Question: 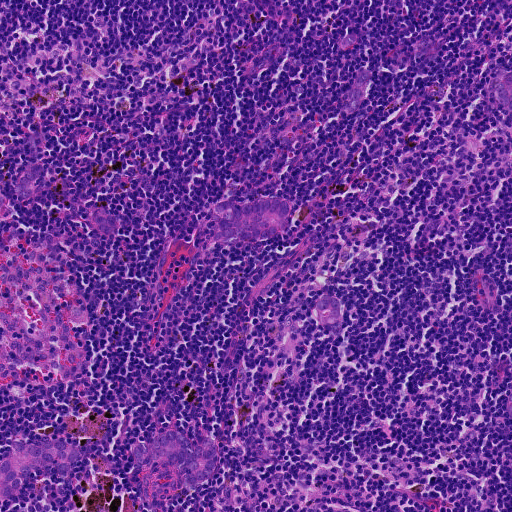
H&E-stained section of a sentinel lymph node (breast cancer), from a whole-slide image, viewed at about 10×: the field is about 0.46 mm across.
What fraction of the image area is metastatic tumour?

Choices:
 (A) about 5% or less
 (B) about 25% to 45%
 (C) none: no tumour is outlined
 (D) about 10% to 20%
 (E) about 50% or more

Answer: (A) about 5% or less
Seven metastatic tumour regions, each outlined as a closed clockwise path in crop pixels (x, y), largest first: region 1: (168, 430), (178, 432), (186, 438), (206, 436), (214, 442), (217, 452), (214, 472), (207, 479), (198, 484), (187, 486), (176, 478), (158, 470), (148, 470), (139, 476), (134, 458), (134, 448), (141, 441), (152, 441), (158, 433); region 2: (261, 198), (282, 198), (291, 204), (293, 214), (290, 224), (283, 230), (265, 239), (220, 244), (208, 224), (212, 215), (212, 205), (221, 200), (242, 204); region 3: (46, 438), (76, 444), (80, 452), (79, 462), (73, 471), (64, 476), (46, 467), (11, 498), (0, 503), (0, 463), (7, 457), (10, 447), (17, 440), (37, 442); region 4: (324, 290), (334, 291), (341, 298), (343, 308), (342, 319), (334, 324), (324, 324), (317, 316), (314, 305), (316, 296); region 5: (509, 70), (511, 70), (511, 112), (494, 100), (489, 91), (492, 81); region 6: (41, 162), (41, 172), (38, 181), (30, 187), (31, 196), (17, 196), (15, 187), (17, 177), (32, 163); region 7: (361, 68), (370, 72), (360, 100), (358, 110), (352, 116), (344, 110), (344, 100).
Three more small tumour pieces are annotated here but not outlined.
About 5% of the field is tumour.
Question: 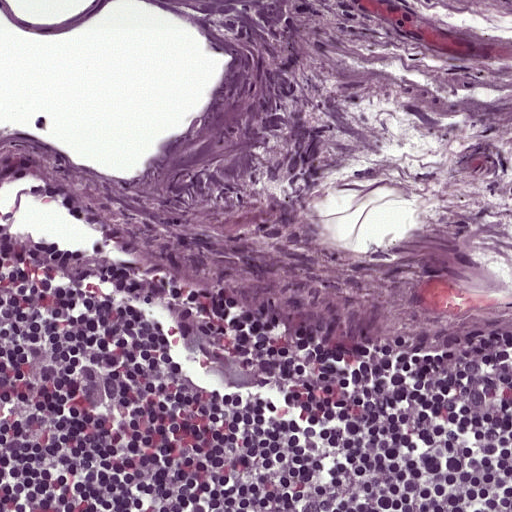
A 0.25-mm field of an H&E-stained sentinel lymph node from a breast-cancer patient (whole-slide image), shown at about 20×.
What fraction of the image area is metastatic tumour?

Choices:
 (A) about 25% to 45%
 (B) about 5% or less
 (C) about 50% or more
 (D) none: no tumour is outlined
 (E) about 10% to 20%

Answer: (B) about 5% or less
One metastatic tumour region; its boundary, reduced to 10 corners and listed clockwise: (186, 297), (220, 327), (234, 348), (260, 358), (274, 378), (256, 395), (232, 391), (207, 375), (170, 332), (164, 308).
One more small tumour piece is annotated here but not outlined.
Under 5% of the field is tumour.
Question: 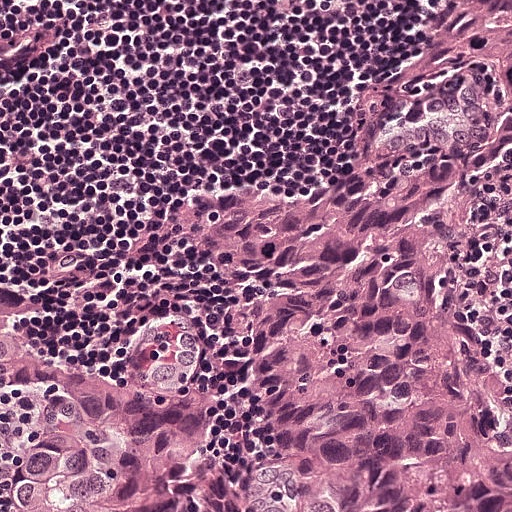
Lymph node section stained with H&E, from a whole-slide image of a breast-cancer sentinel node. Magnification about 20×, about 0.25 mm across the frame.
What fraction of the image area is metastatic tumour?

Choices:
 (A) none: no tumour is outlined
 (B) about 10% to 20%
 (C) about 50% or more
 (D) about 5% or less
 (E) about 25% to 45%

Answer: (C) about 50% or more
About 65% of the field is tumour.
The outlined metastatic tumour's edge, as a closed clockwise path of 16 points: (511, 0), (511, 511), (0, 511), (0, 296), (15, 337), (60, 364), (93, 362), (129, 281), (135, 228), (154, 208), (226, 181), (329, 168), (340, 98), (394, 40), (394, 9), (380, 2).
Question: 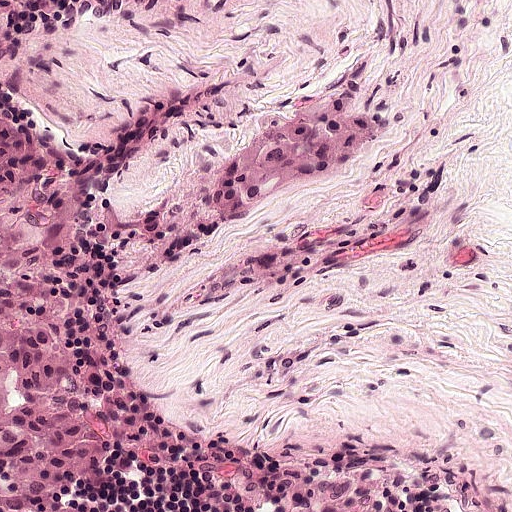
Lymph node section stained with H&E, from a whole-slide image of a breast-cancer sentinel node. Magnification about 20×, about 0.25 mm across the frame.
What fraction of the image area is metastatic tumour?

Choices:
 (A) about 50% or more
 (B) about 5% or less
 (C) about 25% to 45%
 (D) about 10% to 20%
 (E) none: no tumour is outlined

Answer: (D) about 10% to 20%
About 20% of the field is tumour.
Boundaries of two metastatic tumour regions, simplified and listed clockwise, largest first: region 1: (0, 79), (44, 141), (62, 186), (119, 407), (119, 443), (108, 444), (96, 486), (74, 511), (0, 511); region 2: (352, 78), (380, 116), (383, 132), (371, 146), (316, 179), (268, 222), (249, 227), (208, 224), (196, 197), (212, 158), (236, 136), (318, 86).